Lymph node section stained with H&E, from a whole-slide image of a breast-cancer sentinel node. Magnification about 10×, about 0.46 mm across the frame.
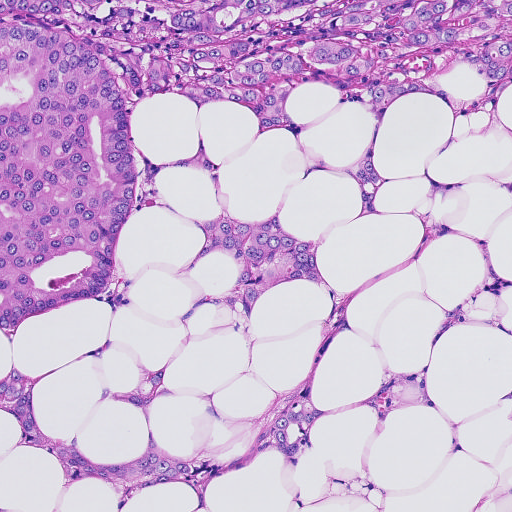
Question: Trace the edge of each tumour region in this crop, as (x, y) pixel points.
Answer: Two metastatic tumour regions, each outlined as a closed clockwise path in crop pixels (x, y), largest first: region 1: (0, 0), (511, 0), (511, 83), (469, 108), (419, 93), (386, 106), (377, 212), (365, 214), (350, 172), (373, 113), (335, 88), (292, 88), (294, 130), (261, 130), (219, 100), (152, 96), (134, 110), (155, 162), (188, 160), (200, 133), (227, 210), (257, 225), (278, 211), (320, 242), (328, 284), (288, 281), (248, 314), (207, 299), (185, 322), (238, 262), (220, 250), (184, 275), (202, 245), (188, 220), (218, 207), (208, 175), (176, 169), (137, 194), (106, 294), (0, 328); region 2: (14, 363), (27, 372), (38, 426), (49, 436), (74, 432), (89, 459), (119, 463), (145, 447), (144, 417), (134, 406), (99, 397), (106, 386), (135, 389), (142, 375), (168, 364), (172, 392), (158, 399), (152, 427), (168, 452), (196, 452), (202, 445), (212, 456), (241, 452), (275, 412), (306, 391), (329, 414), (316, 421), (312, 448), (299, 458), (270, 452), (230, 476), (169, 484), (124, 499), (101, 481), (70, 481), (52, 457), (25, 445), (15, 414), (0, 407), (0, 378).
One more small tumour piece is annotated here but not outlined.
About 40% of this field is tumour.